This is a crop of a whole-slide image: an H&E-stained breast-cancer sentinel lymph node section at roughly 10× magnification (the crop spans about 0.46 mm).
Question: 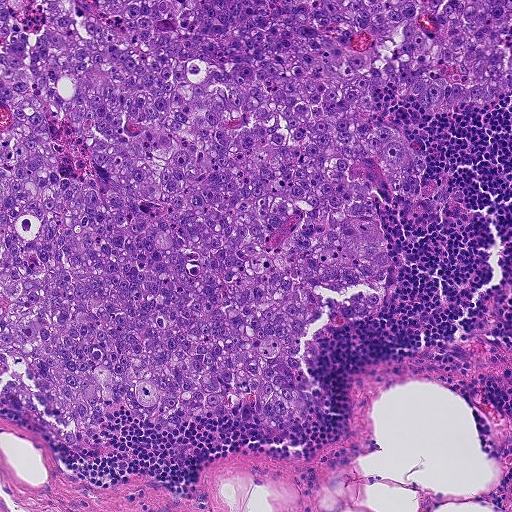
Roughly what share of this field is metastatic tumour?

Choices:
 (A) about 10% to 20%
 (B) about 25% to 45%
 (C) about 50% or more
 (D) about 5% or less
 (E) none: no tumour is outlined

Answer: (C) about 50% or more
About 65% of the field is tumour.
One metastatic tumour region; its boundary, reduced to 22 corners and listed clockwise: (0, 0), (511, 0), (511, 93), (449, 112), (386, 85), (372, 96), (418, 147), (421, 197), (372, 185), (392, 290), (388, 307), (308, 344), (304, 429), (270, 434), (236, 402), (175, 434), (130, 405), (92, 438), (45, 408), (26, 360), (8, 358), (2, 374).